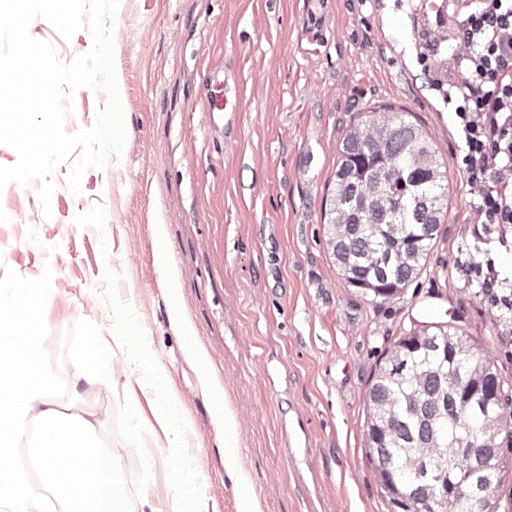
A 0.25-mm field of an H&E-stained sentinel lymph node from a breast-cancer patient (whole-slide image), shown at about 20×.
Metastatic tumour outline, simplified to 18 points and listed clockwise in crop pixels (x, y): (370, 92), (446, 136), (458, 158), (458, 210), (450, 242), (422, 284), (425, 308), (495, 328), (511, 350), (509, 511), (381, 511), (364, 440), (366, 400), (402, 318), (391, 297), (328, 256), (317, 228), (334, 152).
About 20% of this field is tumour.